Lymph node section stained with H&E, from a whole-slide image of a breast-cancer sentinel node. Magnification about 2.5×, about 1.9 mm across the frame.
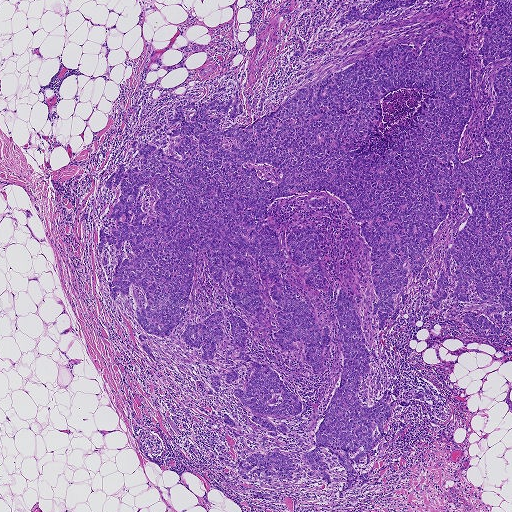
Metastatic tumour outline, simplified to 20 points and listed clockwise in crop pixels (x, y): (511, 0), (511, 328), (477, 337), (409, 284), (366, 387), (424, 398), (394, 412), (369, 480), (254, 498), (198, 352), (152, 336), (158, 363), (109, 296), (104, 185), (185, 97), (237, 96), (224, 127), (279, 108), (298, 39), (370, 3).
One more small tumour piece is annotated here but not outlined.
About 50% of this field is tumour.